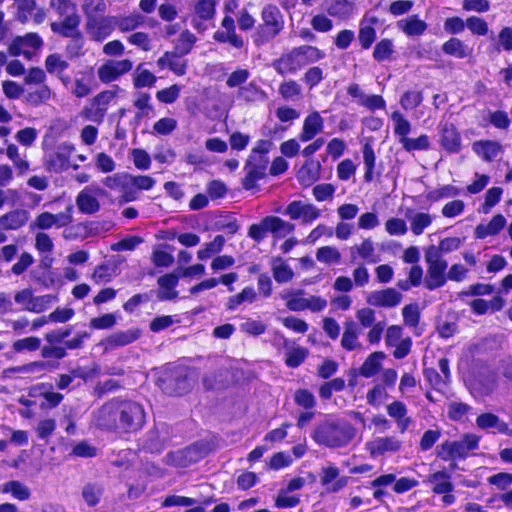
Lymph node section stained with H&E, from a whole-slide image of a breast-cancer sentinel node. Magnification about 40×, about 0.12 mm across the frame.
The outlined metastatic tumour's edge, as a closed clockwise path of 16 points: (511, 308), (511, 438), (445, 405), (436, 378), (287, 380), (235, 459), (154, 502), (116, 511), (52, 511), (0, 466), (57, 416), (143, 371), (235, 340), (305, 364), (396, 371), (443, 364).
The annotated tumour makes up about 15% of the crop.